Question: 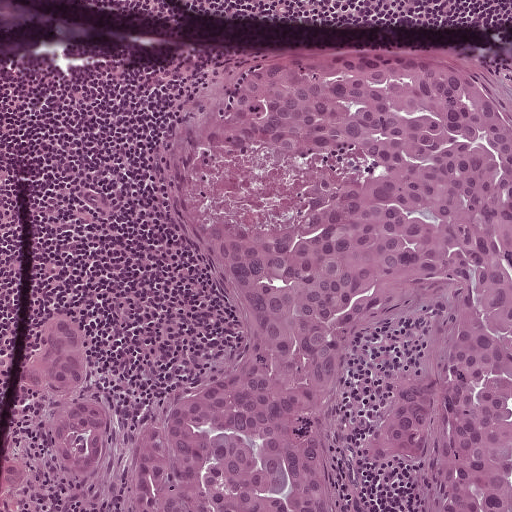
At roughly what magnification is this field shown?

Choices:
 (A) about 40×
 (B) about 5×
 (C) about 10×
 (D) about 2.5×
 (E) about 20×

Answer: (C) about 10×
A 0.5-mm field of an H&E-stained sentinel lymph node from a breast-cancer patient (whole-slide image), shown at about 10×.
Boundaries of two metastatic tumour regions, simplified and listed clockwise, largest first: region 1: (511, 51), (511, 511), (418, 511), (405, 465), (361, 464), (436, 312), (366, 334), (328, 407), (329, 511), (119, 511), (108, 471), (37, 499), (0, 492), (7, 457), (65, 475), (52, 410), (21, 381), (53, 312), (141, 435), (228, 362), (238, 325), (167, 143), (214, 83), (286, 53); region 2: (236, 0), (277, 0), (271, 9), (238, 2).
About 55% of the image area is annotated as tumour.
Question: 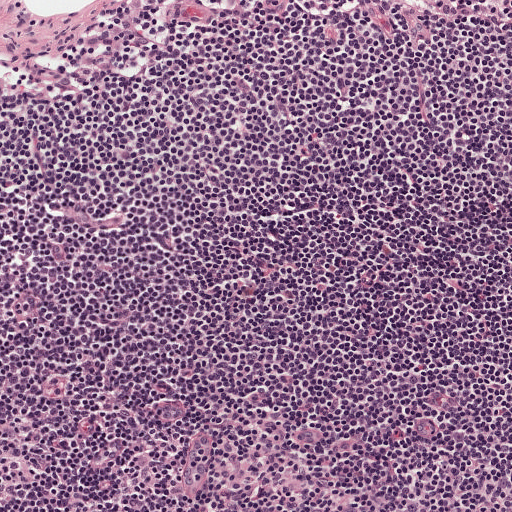
At roughly what magnification is this field shown?

Choices:
 (A) about 10×
 (B) about 5×
 (C) about 20×
 (D) about 40×
 (E) about 2.5×

Answer: (A) about 10×
A 0.5-mm field of an H&E-stained sentinel lymph node from a breast-cancer patient (whole-slide image), shown at about 10×.
Question: 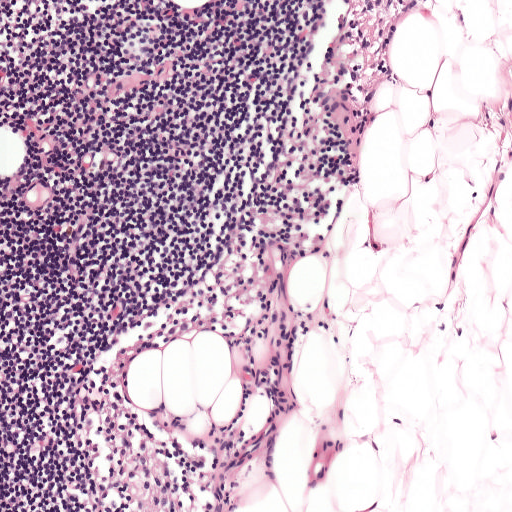
At roughly what magnification is this field shown?

Choices:
 (A) about 40×
 (B) about 10×
 (C) about 20×
 (D) about 2.5×
 (E) about 5×

Answer: (B) about 10×
This is a crop of a whole-slide image: an H&E-stained breast-cancer sentinel lymph node section at roughly 10× magnification (the crop spans about 0.5 mm).
Question: 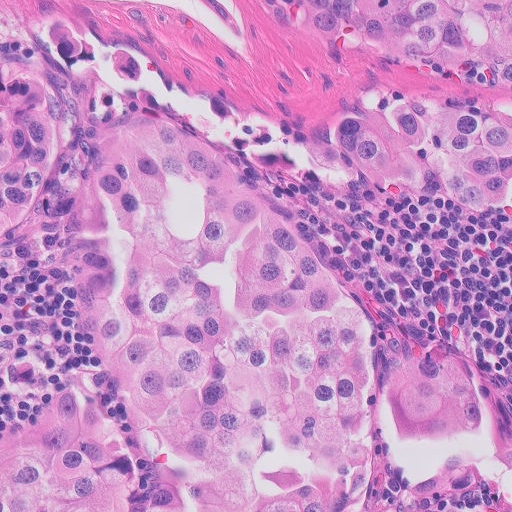
At roughly what magnification is this field shown?

Choices:
 (A) about 10×
 (B) about 40×
 (C) about 20×
 (D) about 2.5×
 (E) about 5×

Answer: (C) about 20×
A 0.26-mm field of an H&E-stained sentinel lymph node from a breast-cancer patient (whole-slide image), shown at about 20×.
Boundaries of two metastatic tumour regions, simplified and listed clockwise, largest first: region 1: (0, 0), (38, 0), (212, 128), (370, 291), (476, 340), (497, 448), (496, 511), (0, 511); region 2: (281, 0), (511, 0), (511, 237), (384, 182), (335, 84).
About 80% of the image area is annotated as tumour.